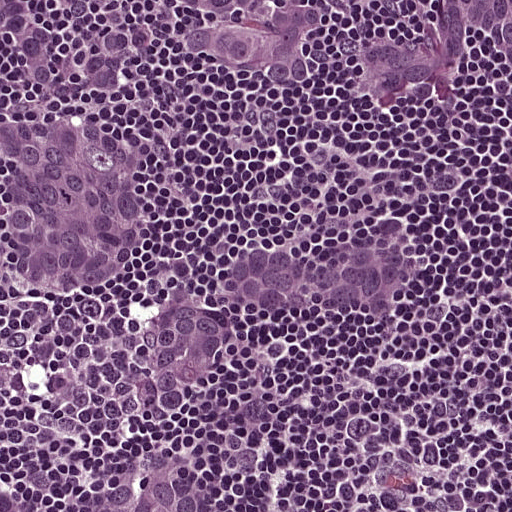
This is a crop of a whole-slide image: an H&E-stained breast-cancer sentinel lymph node section at roughly 20× magnification (the crop spans about 0.25 mm).
Two metastatic tumour regions, each outlined as a closed clockwise path in crop pixels (x, y), largest first: region 1: (0, 0), (511, 0), (511, 98), (483, 76), (401, 104), (188, 84), (150, 104), (138, 146), (160, 228), (78, 313), (15, 308), (0, 266), (0, 106), (14, 96), (0, 90); region 2: (376, 193), (454, 224), (463, 268), (436, 301), (350, 321), (264, 321), (226, 343), (234, 385), (198, 408), (157, 418), (220, 511), (0, 511), (0, 468), (116, 494), (114, 346), (204, 237), (248, 234).
The annotated tumour makes up about 50% of the crop.